Lymph node section stained with H&E, from a whole-slide image of a breast-cancer sentinel node. Magnification about 10×, about 0.5 mm across the frame.
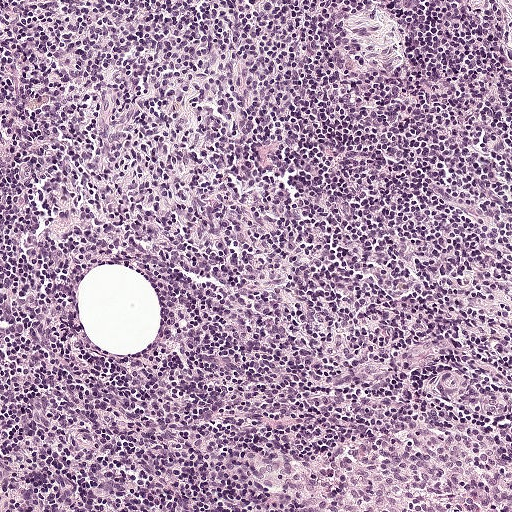
Question: Does this lymph node field contain metastatic tumour?
Answer: No. No metastatic tumour is outlined in this field.